Image:
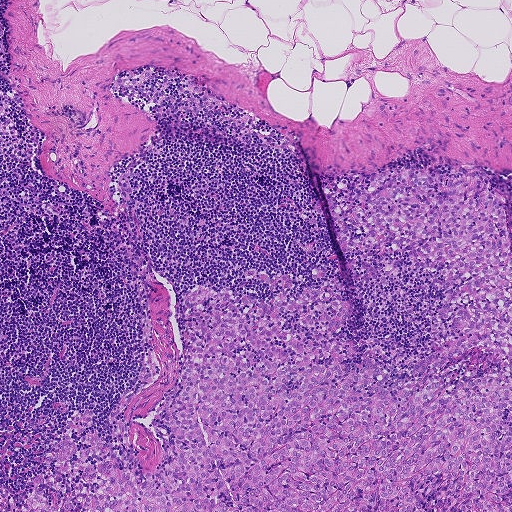
H&E-stained section of a sentinel lymph node (breast cancer), from a whole-slide image, viewed at about 5×: the field is about 0.93 mm across.
Question:
Does this lymph node field contain metastatic tumour?
Answer:
Yes.
Metastatic tumour outline, simplified to 24 points and listed clockwise in crop pixels (x, y): (485, 172), (511, 250), (511, 511), (22, 510), (98, 489), (54, 465), (88, 409), (77, 451), (98, 435), (144, 481), (170, 465), (196, 286), (326, 288), (352, 304), (334, 336), (357, 342), (349, 368), (368, 354), (386, 386), (467, 336), (437, 314), (442, 270), (341, 249), (378, 175).
Tumour covers about 35% of the frame.